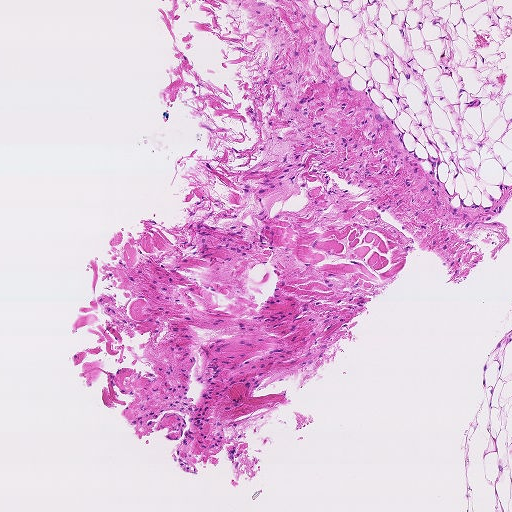
H&E-stained section of a sentinel lymph node (breast cancer), from a whole-slide image, viewed at about 5×: the field is about 0.93 mm across.